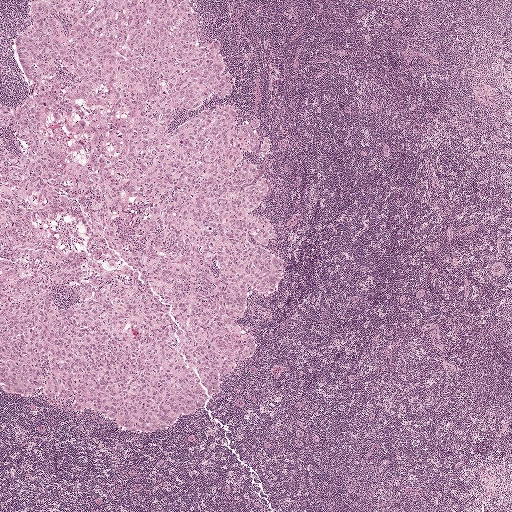
Lymph node section stained with H&E, from a whole-slide image of a breast-cancer sentinel node. Magnification about 2.5×, about 2.0 mm across the frame.
The outlined metastatic tumour's edge, as a closed clockwise path of 24 points: (31, 1), (191, 2), (232, 90), (178, 110), (169, 132), (232, 104), (236, 131), (257, 121), (268, 148), (241, 158), (268, 188), (250, 213), (273, 226), (262, 249), (282, 262), (276, 290), (249, 291), (236, 319), (256, 348), (153, 434), (1, 386), (0, 103), (37, 91), (14, 46).
Tumour covers about 35% of the frame.